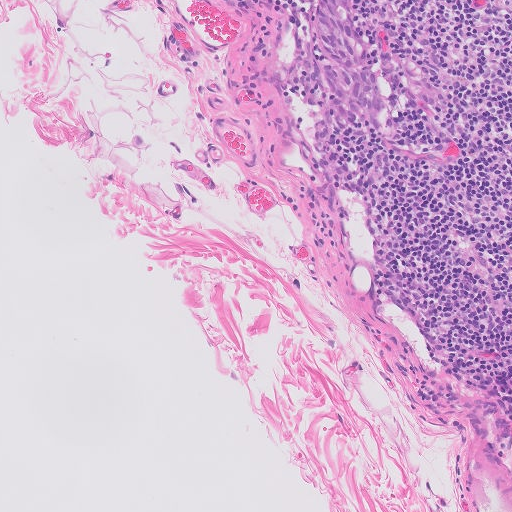
This is a crop of a whole-slide image: an H&E-stained breast-cancer sentinel lymph node section at roughly 10× magnification (the crop spans about 0.51 mm).
Question: Trace the edge of each tumour region in this crop, as (x, y) pixel points.
Answer: Tumour region outline (a closed clockwise path, crop pixels): (314, 0), (363, 0), (360, 6), (375, 52), (384, 99), (374, 128), (357, 132), (342, 129), (328, 122), (319, 107), (309, 78).
Tumour covers about 5% of the frame.